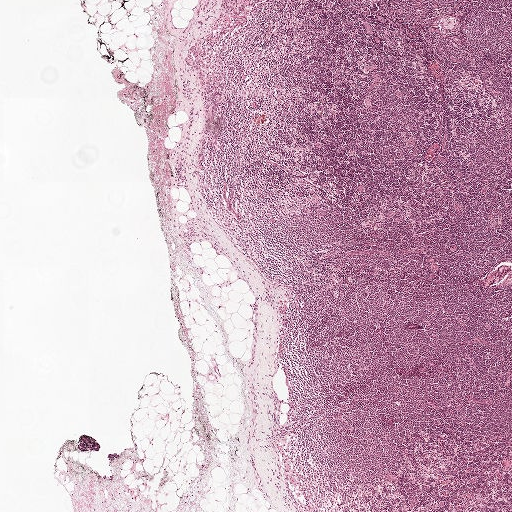
Lymph node section stained with H&E, from a whole-slide image of a breast-cancer sentinel node. Magnification about 2.5×, about 2.0 mm across the frame.
Question: Is there metastatic carcinoma in this field?
Answer: No, this field holds no outlined metastasis.